Question: 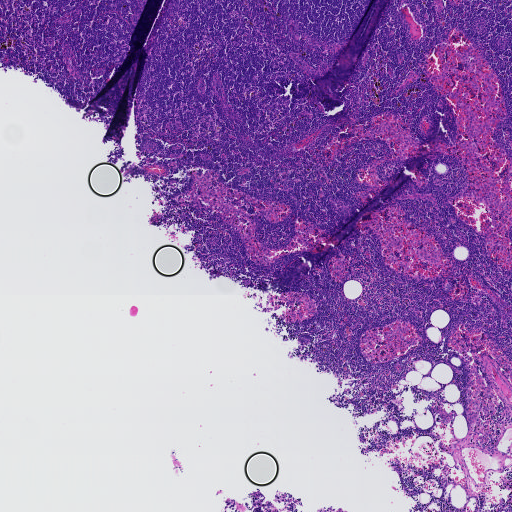
About what magnification does this crop show?

Choices:
 (A) about 2.5×
 (B) about 40×
 (C) about 10×
 (D) about 5×
 (E) about 20×

Answer: (A) about 2.5×
This is a crop of a whole-slide image: an H&E-stained breast-cancer sentinel lymph node section at roughly 2.5× magnification (the crop spans about 1.9 mm).